This is a crop of a whole-slide image: an H&E-stained breast-cancer sentinel lymph node section at roughly 5× magnification (the crop spans about 1 mm).
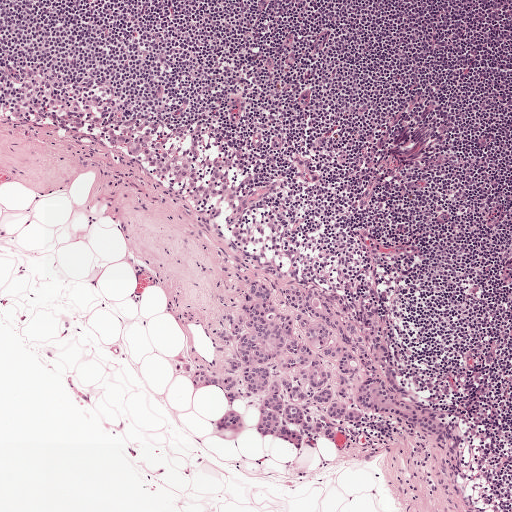
Two metastatic tumour regions, each outlined as a closed clockwise path in crop pixels (x, y), largest first: region 1: (253, 280), (291, 314), (298, 339), (331, 371), (324, 388), (349, 410), (357, 384), (374, 377), (444, 429), (374, 412), (331, 421), (333, 438), (316, 433), (316, 448), (305, 434), (298, 452), (263, 438), (260, 407), (273, 383), (323, 389), (298, 368), (282, 371), (295, 354), (285, 347), (261, 366), (269, 380), (256, 394), (243, 382), (250, 367), (236, 371), (244, 427), (222, 432), (229, 391), (195, 391), (182, 364), (224, 375), (238, 344), (215, 332), (229, 314), (248, 329); region 2: (293, 284), (310, 285), (335, 294), (348, 305), (353, 322), (368, 345), (385, 345), (388, 353), (375, 363), (376, 372), (369, 376), (361, 374), (361, 366), (352, 379), (348, 396), (342, 398), (338, 393), (341, 376), (336, 368), (337, 360), (325, 358), (308, 343), (284, 296), (285, 287).
About 5% of this field is tumour.